Image:
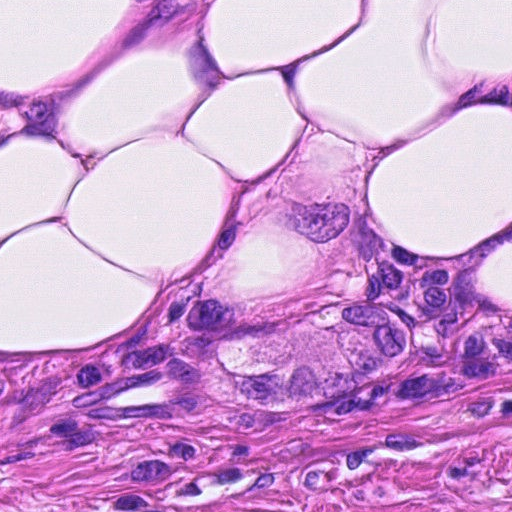
H&E-stained section of a sentinel lymph node (breast cancer), from a whole-slide image, viewed at about 40×: the field is about 0.12 mm across.
Question:
Show where the tumour is in this image.
Answer:
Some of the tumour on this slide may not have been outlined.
The outlined metastatic tumour's edge, as a closed clockwise path of 10 points: (343, 134), (360, 191), (374, 307), (419, 342), (384, 385), (329, 407), (270, 407), (204, 361), (185, 307), (289, 155).
The annotated tumour makes up about 15% of the crop.